Question: 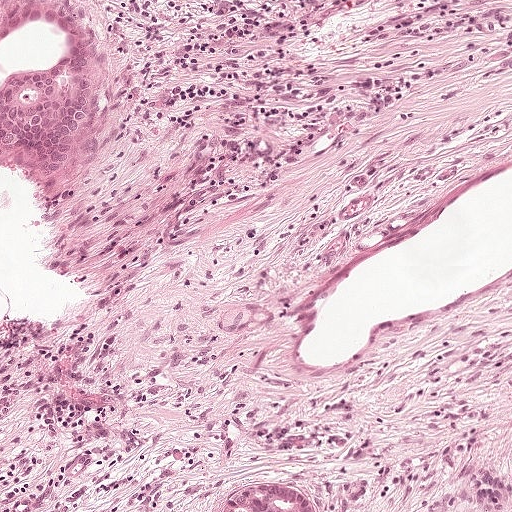
About what magnification does this crop show?

Choices:
 (A) about 2.5×
 (B) about 5×
 (C) about 10×
 (D) about 20×
 (E) about 40×

Answer: (C) about 10×
Lymph node section stained with H&E, from a whole-slide image of a breast-cancer sentinel node. Magnification about 10×, about 0.5 mm across the frame.